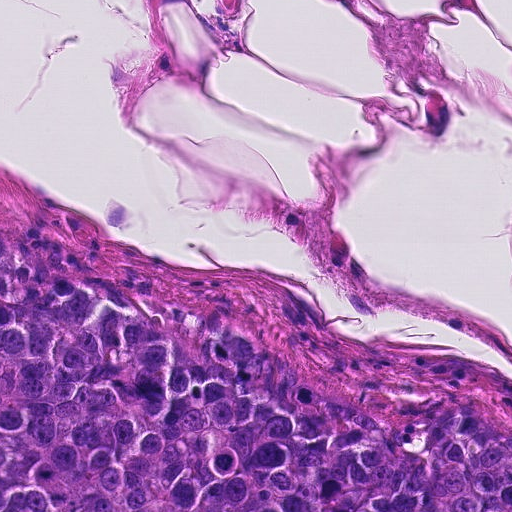
This is a crop of a whole-slide image: an H&E-stained breast-cancer sentinel lymph node section at roughly 20× magnification (the crop spans about 0.23 mm).
One metastatic tumour region; its boundary, reduced to 9 corners and listed clockwise: (0, 225), (112, 285), (251, 335), (350, 396), (404, 415), (461, 412), (511, 435), (511, 511), (0, 511).
Tumour covers about 35% of the frame.